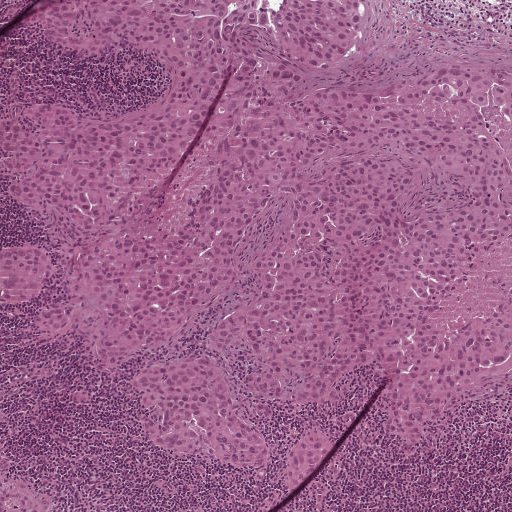
This is a crop of a whole-slide image: an H&E-stained breast-cancer sentinel lymph node section at roughly 5× magnification (the crop spans about 1 mm).
Three metastatic tumour regions, each outlined as a closed clockwise path in crop pixels (x, y), largest first: region 1: (363, 0), (368, 58), (511, 66), (511, 373), (404, 461), (368, 368), (261, 422), (260, 473), (159, 456), (134, 375), (212, 343), (273, 212), (218, 304), (116, 368), (28, 322), (52, 278), (0, 305), (0, 250), (64, 255), (2, 195), (0, 122), (162, 89), (21, 29); region 2: (308, 427), (326, 435), (334, 446), (315, 482), (298, 493), (281, 480), (292, 440); region 3: (0, 454), (14, 468), (47, 494), (50, 511), (0, 511).
Tumour covers about 70% of the frame.